H&E-stained section of a sentinel lymph node (breast cancer), from a whole-slide image, viewed at about 40×: the field is about 0.13 mm across.
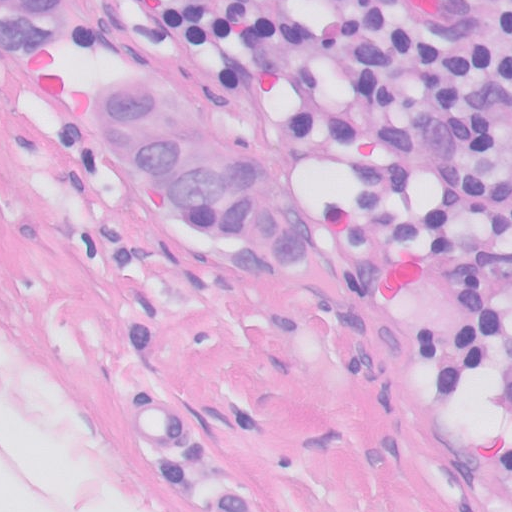
Boundaries of two metastatic tumour regions, simplified and listed clockwise, largest first: region 1: (144, 75), (176, 95), (262, 174), (277, 197), (302, 214), (315, 240), (305, 269), (282, 285), (253, 285), (182, 232), (147, 185), (77, 129), (68, 101), (86, 77); region 2: (0, 0), (72, 0), (72, 18), (61, 43), (34, 56), (7, 57), (0, 53).
About 10% of this field is tumour.